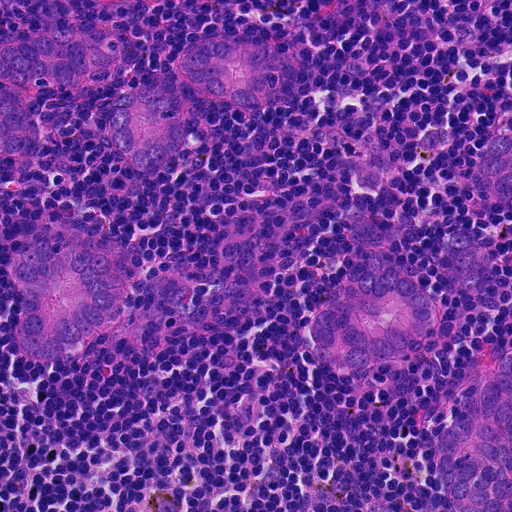
Lymph node section stained with H&E, from a whole-slide image of a breast-cancer sentinel node. Magnification about 20×, about 0.23 mm across the frame.
Outlines of seven tumour regions, largest first (closed clockwise paths, crop pixels): region 1: (360, 212), (378, 224), (380, 246), (392, 263), (426, 288), (435, 308), (436, 328), (411, 361), (372, 372), (350, 372), (312, 355), (310, 324), (354, 252), (348, 232); region 2: (54, 222), (112, 245), (124, 262), (126, 284), (121, 304), (96, 337), (48, 362), (28, 360), (16, 344), (19, 302), (8, 284), (35, 228); region 3: (511, 352), (511, 505), (507, 511), (453, 511), (440, 481), (440, 440), (472, 386), (502, 356); region 4: (50, 29), (71, 31), (116, 45), (121, 64), (110, 82), (90, 89), (49, 82), (30, 90), (30, 110), (40, 131), (38, 153), (0, 157), (0, 42); region 5: (154, 76), (172, 84), (184, 102), (188, 123), (184, 145), (174, 164), (158, 178), (137, 176), (118, 167), (108, 147), (107, 126), (112, 106), (122, 88); region 6: (202, 35), (244, 36), (264, 44), (280, 56), (283, 78), (282, 99), (264, 108), (244, 111), (202, 92), (184, 79), (176, 65), (186, 46); region 7: (511, 127), (511, 206), (500, 204), (481, 193), (472, 174), (478, 154), (493, 138).
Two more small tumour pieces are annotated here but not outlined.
About 20% of this field is tumour.